Image:
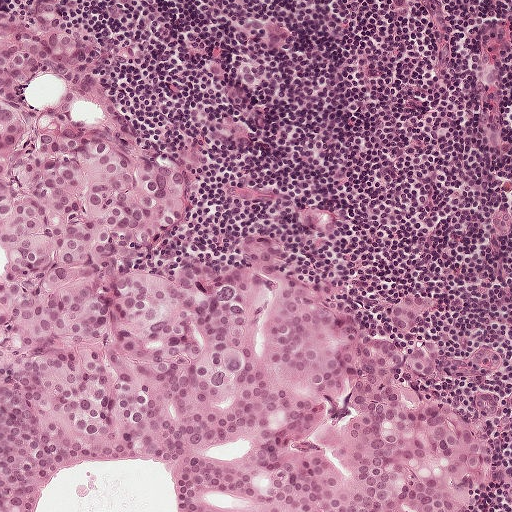
Lymph node section stained with H&E, from a whole-slide image of a breast-cancer sentinel node. Magnification about 10×, about 0.5 mm across the frame.
Question:
Is any metastatic breast cancer visible in this crop?
Answer:
Yes.
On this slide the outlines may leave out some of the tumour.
Outlines of two tumour regions, largest first (closed clockwise paths, crop pixels): region 1: (62, 0), (146, 145), (185, 173), (188, 221), (132, 267), (230, 264), (244, 238), (269, 233), (302, 286), (345, 289), (376, 334), (391, 306), (430, 293), (438, 313), (411, 348), (451, 352), (424, 392), (494, 442), (500, 482), (484, 510), (0, 511), (0, 4); region 2: (371, 0), (414, 0), (409, 17), (399, 16).
About 55% of the image area is annotated as tumour.

Image:
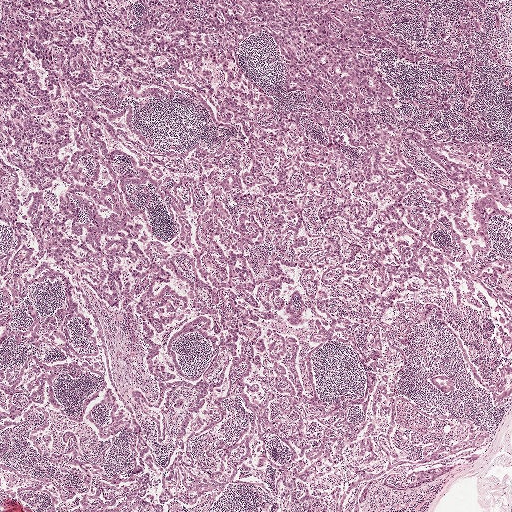
H&E-stained section of a sentinel lymph node (breast cancer), from a whole-slide image, viewed at about 2.5×: the field is about 2.0 mm across.
Question:
Is any metastatic breast cancer visible in this crop?
Answer:
Yes.
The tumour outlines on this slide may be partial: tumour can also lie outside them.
Boundaries of two metastatic tumour regions, simplified and listed clockwise, largest first: region 1: (411, 120), (482, 141), (457, 216), (430, 189), (468, 250), (448, 268), (448, 288), (407, 293), (379, 308), (319, 287), (308, 258), (318, 241), (337, 234), (346, 257), (365, 246), (335, 220), (321, 227), (302, 163), (317, 142), (359, 161), (346, 129), (366, 137); region 2: (188, 0), (390, 0), (407, 15), (398, 31), (419, 48), (430, 69), (377, 53), (395, 108), (372, 117), (368, 133), (357, 132), (285, 91), (275, 52), (263, 33), (250, 34), (242, 43), (234, 41).
The annotated tumour makes up about 15% of the crop.

Image:
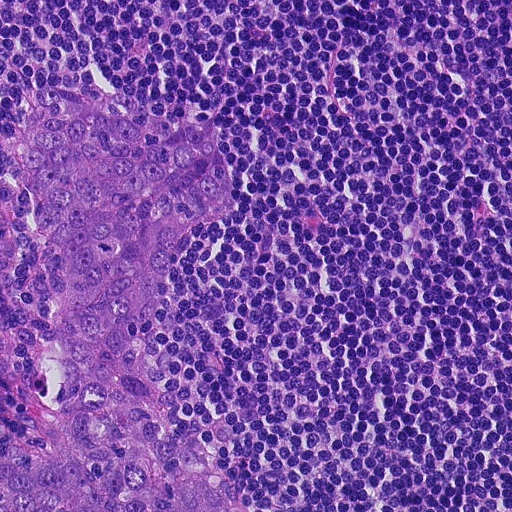
This is a crop of a whole-slide image: an H&E-stained breast-cancer sentinel lymph node section at roughly 20× magnification (the crop spans about 0.23 mm).
Question:
Is any metastatic breast cancer visible in this crop?
Answer:
Yes.
One metastatic tumour region; its boundary, reduced to 11 corners and listed clockwise: (72, 82), (163, 119), (214, 119), (233, 214), (204, 219), (172, 255), (167, 355), (257, 511), (0, 511), (0, 159), (24, 84).
About 30% of the image area is annotated as tumour.

Image:
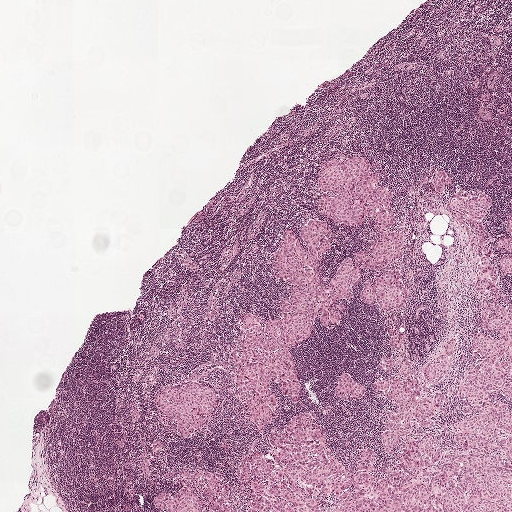
This is a crop of a whole-slide image: an H&E-stained breast-cancer sentinel lymph node section at roughly 2.5× magnification (the crop spans about 2.0 mm).
Question:
Is any metastatic breast cancer visible in this crop?
Answer:
Yes.
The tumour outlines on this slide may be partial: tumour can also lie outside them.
Boundaries of eight metastatic tumour regions, simplified and listed clockwise, largest first: region 1: (464, 187), (483, 188), (491, 204), (485, 224), (489, 249), (511, 306), (511, 511), (245, 511), (238, 477), (243, 463), (302, 412), (311, 410), (346, 472), (369, 446), (378, 470), (386, 472), (386, 405), (372, 385), (382, 376), (379, 361), (390, 352), (386, 324), (401, 333), (418, 373), (458, 338), (446, 373), (426, 389), (444, 396), (438, 419), (460, 418), (459, 401), (446, 397), (441, 386), (459, 384), (476, 357), (472, 339), (480, 313), (471, 293), (479, 260), (447, 208); region 2: (307, 221), (326, 221), (333, 228), (333, 243), (320, 263), (324, 286), (350, 256), (361, 272), (361, 282), (331, 330), (321, 324), (319, 312), (304, 339), (290, 350), (301, 377), (300, 400), (290, 401), (275, 385), (279, 404), (274, 421), (254, 428), (243, 403), (233, 394), (229, 371), (240, 331), (237, 317), (245, 308), (269, 324), (281, 314), (288, 293), (273, 274), (279, 238), (285, 230), (290, 232), (307, 251), (299, 231); region 3: (366, 158), (380, 178), (390, 183), (392, 208), (405, 228), (405, 252), (402, 259), (362, 268), (356, 263), (355, 255), (376, 243), (372, 222), (364, 218), (350, 228), (332, 223), (313, 212), (312, 204), (318, 190), (313, 183), (313, 177), (333, 160); region 4: (187, 470), (212, 472), (220, 474), (226, 483), (232, 511), (156, 511), (152, 509), (152, 501), (158, 492), (165, 491), (172, 497), (174, 492), (181, 487), (181, 484), (176, 479), (176, 474), (180, 472); region 5: (197, 382), (206, 385), (212, 389), (216, 399), (216, 407), (213, 415), (205, 425), (188, 438), (175, 436), (176, 424), (158, 412), (155, 405), (160, 390), (166, 387); region 6: (385, 270), (397, 271), (400, 281), (409, 293), (408, 304), (405, 307), (386, 312), (376, 305), (366, 306), (359, 303), (359, 294), (362, 289), (374, 282); region 7: (347, 370), (353, 379), (360, 382), (365, 387), (365, 393), (360, 401), (341, 402), (334, 398), (332, 389), (336, 377), (342, 371); region 8: (511, 203), (511, 275), (501, 272), (501, 269), (500, 268), (499, 260), (501, 256), (506, 252), (499, 250), (496, 247), (496, 243), (497, 240), (502, 237), (508, 235), (505, 233), (504, 227), (510, 213).
The annotated tumour makes up about 25% of the crop.